A 1-mm field of an H&E-stained sentinel lymph node from a breast-cancer patient (whole-slide image), shown at about 5×.
Question: 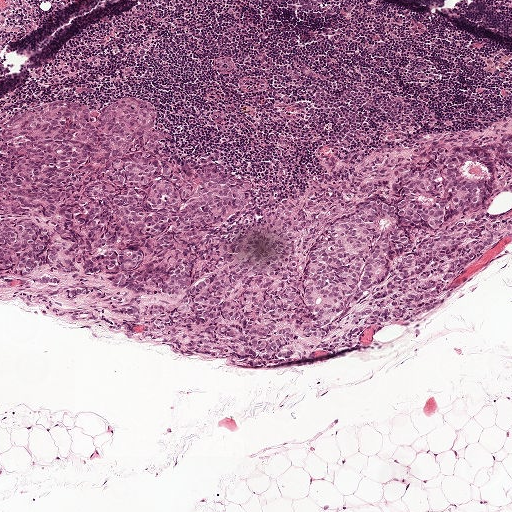
About how much of this crop is taken up by metastatic carcinoma?

Choices:
 (A) about 25% to 45%
 (B) about 5% or less
 (C) none: no tumour is outlined
 (D) about 10% to 20%
 (E) about 50% or more

Answer: (A) about 25% to 45%
About 30% of the field is tumour.
Two metastatic tumour regions, each outlined as a closed clockwise path in crop pixels (x, y), largest first: region 1: (148, 101), (182, 152), (252, 186), (221, 239), (288, 199), (390, 187), (430, 150), (464, 145), (485, 150), (495, 190), (511, 183), (485, 211), (511, 219), (511, 235), (393, 328), (256, 359), (162, 345), (98, 298), (61, 297), (66, 274), (59, 287), (0, 282), (2, 122); region 2: (511, 126), (511, 165), (507, 164), (505, 162), (501, 152), (501, 145), (504, 134), (506, 130).